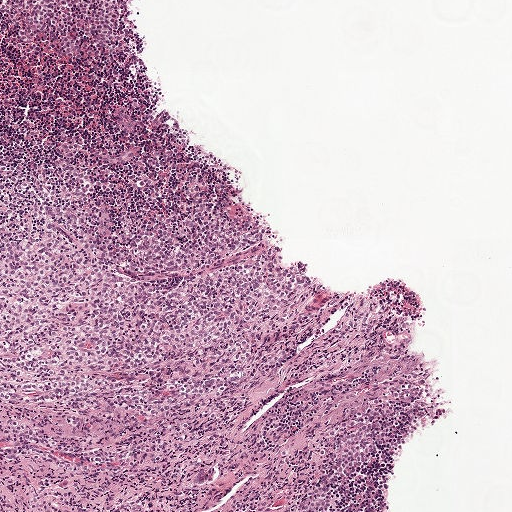
Lymph node section stained with H&E, from a whole-slide image of a breast-cancer sentinel node. Magnification about 5×, about 1 mm across the frame.
Question: Is any metastatic breast cancer visible in this crop?
Answer: Yes.
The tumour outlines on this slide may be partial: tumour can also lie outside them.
Metastatic tumour outline, simplified to 15 points and listed clockwise in crop pixels (x, y): (0, 160), (70, 169), (135, 242), (138, 206), (194, 201), (262, 235), (300, 268), (406, 299), (426, 326), (429, 369), (404, 436), (376, 458), (404, 489), (399, 509), (0, 511).
The annotated tumour makes up about 45% of the crop.